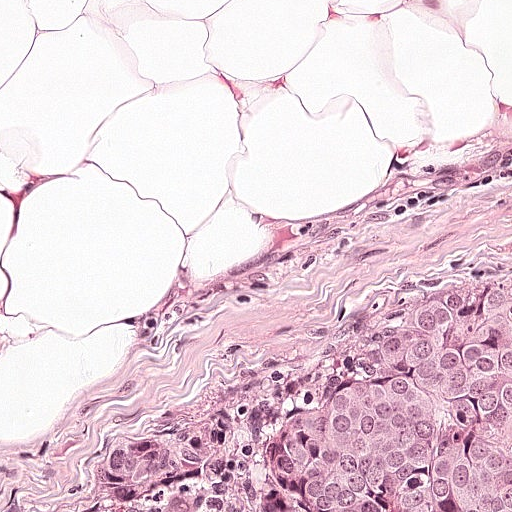
H&E-stained section of a sentinel lymph node (breast cancer), from a whole-slide image, viewed at about 20×: the field is about 0.25 mm across.
Metastatic tumour outline, simplified to 9 points and listed clockwise in crop pixels (x, y): (511, 283), (511, 511), (308, 511), (272, 466), (274, 443), (298, 408), (324, 394), (341, 328), (431, 285).
The annotated tumour makes up about 15% of the crop.